Question: 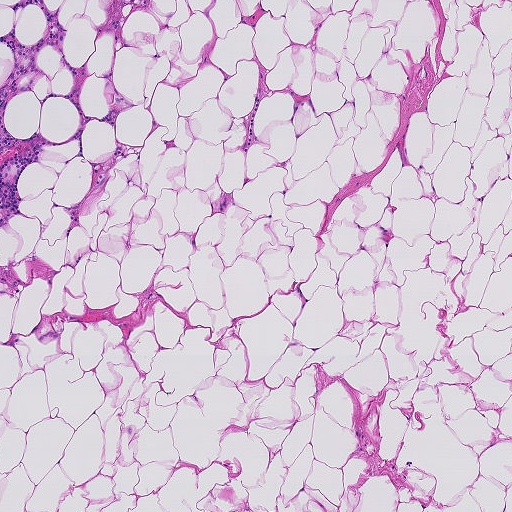
About what magnification does this crop show?

Choices:
 (A) about 10×
 (B) about 40×
 (C) about 20×
 (D) about 5×
 (E) about 2.5×

Answer: (D) about 5×
A 0.93-mm field of an H&E-stained sentinel lymph node from a breast-cancer patient (whole-slide image), shown at about 5×.